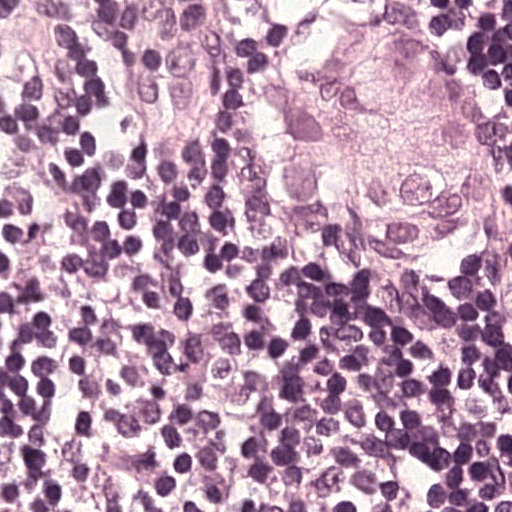
Lymph node section stained with H&E, from a whole-slide image of a breast-cancer sentinel node. Magnification about 40×, about 0.12 mm across the frame.
Metastatic tumour outline, simplified to 12 points and listed clockwise in crop pixels (x, y): (352, 25), (426, 33), (441, 49), (467, 125), (467, 175), (452, 225), (404, 269), (304, 262), (270, 215), (236, 188), (223, 162), (233, 86).
About 20% of this field is tumour.